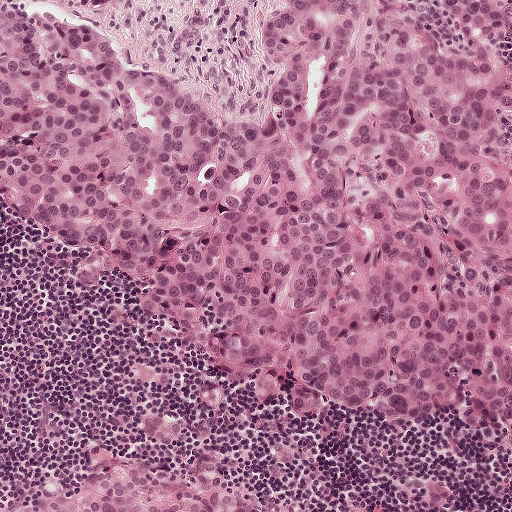
H&E-stained section of a sentinel lymph node (breast cancer), from a whole-slide image, viewed at about 10×: the field is about 0.5 mm across.
Metastatic tumour is annotated in this field.
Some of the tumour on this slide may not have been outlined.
Outlines of three tumour regions, largest first (closed clockwise paths, crop pixels): region 1: (280, 0), (511, 0), (511, 451), (474, 439), (453, 410), (428, 430), (358, 405), (314, 424), (268, 412), (211, 353), (134, 311), (124, 278), (81, 292), (68, 254), (0, 207), (0, 3), (78, 18), (238, 125), (261, 116), (270, 80), (261, 26); region 2: (90, 449), (160, 465), (214, 450), (226, 464), (248, 511), (16, 511), (34, 498), (48, 493), (62, 494), (76, 487); region 3: (79, 0), (120, 0), (96, 14), (89, 14), (81, 10), (77, 6).
The annotated tumour makes up about 70% of the crop.